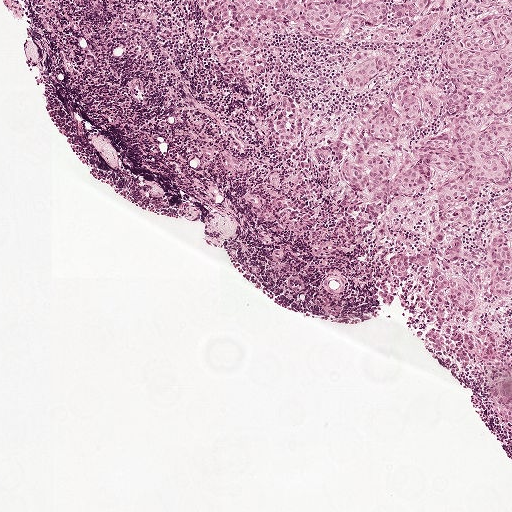
This is a crop of a whole-slide image: an H&E-stained breast-cancer sentinel lymph node section at roughly 5× magnification (the crop spans about 1 mm).
Metastatic tumour is annotated in this field.
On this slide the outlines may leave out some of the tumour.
Boundaries of two metastatic tumour regions, simplified and listed clockwise, largest first: region 1: (203, 0), (511, 0), (511, 213), (487, 213), (487, 221), (511, 243), (511, 309), (490, 301), (448, 312), (419, 284), (394, 279), (373, 235), (328, 201), (278, 133), (283, 98), (299, 97), (330, 122), (358, 109), (349, 73), (376, 46), (291, 46), (261, 84), (245, 84), (224, 72); region 2: (495, 372), (511, 375), (511, 444), (506, 431), (490, 410), (492, 384).
The annotated tumour makes up about 25% of the crop.